Image:
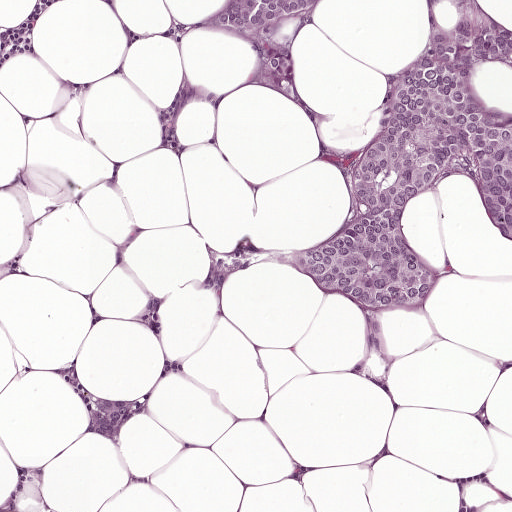
H&E-stained section of a sentinel lymph node (breast cancer), from a whole-slide image, viewed at about 10×: the field is about 0.5 mm across.
Question:
Describe where the metastatic carcinoma lies in this crop.
Answer:
Two metastatic tumour regions, each outlined as a closed clockwise path in crop pixels (x, y), largest first: region 1: (466, 20), (511, 27), (511, 60), (492, 62), (466, 81), (476, 108), (504, 119), (511, 113), (511, 245), (496, 224), (476, 170), (448, 172), (402, 207), (403, 236), (424, 257), (432, 284), (413, 306), (325, 294), (304, 276), (296, 248), (322, 236), (406, 82), (424, 59), (451, 45); region 2: (229, 0), (316, 0), (305, 8), (276, 11), (269, 17), (264, 27), (266, 38), (282, 48), (290, 57), (290, 76), (282, 81), (273, 80), (264, 74), (259, 56), (254, 47), (244, 41), (220, 34), (221, 11).
Tumour covers about 10% of the frame.